Question: 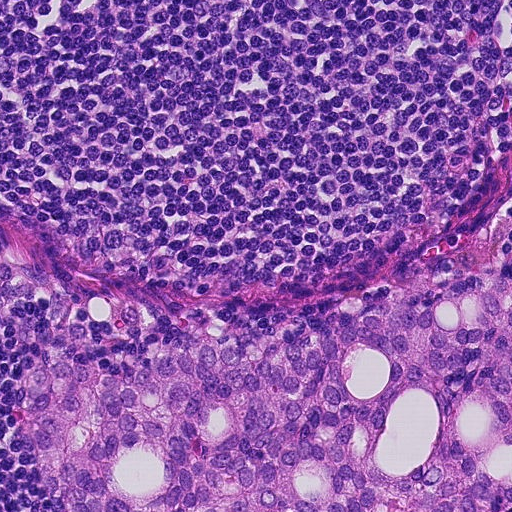
Lymph node section stained with H&E, from a whole-slide image of a breast-cancer sentinel node. Magnification about 20×, about 0.23 mm across the frame.
Estimate the proportion of this field that is metastatic tumour.

Choices:
 (A) about 50% or more
 (B) none: no tumour is outlined
 (C) about 10% to 20%
 (D) about 5% or less
 (E) about 25% to 45%

Answer: (E) about 25% to 45%
About 40% of the field is tumour.
One metastatic tumour region; its boundary, reduced to 12 corners and listed clockwise: (511, 207), (511, 511), (62, 511), (45, 496), (19, 427), (21, 387), (52, 319), (84, 299), (121, 293), (198, 306), (269, 330), (305, 322).